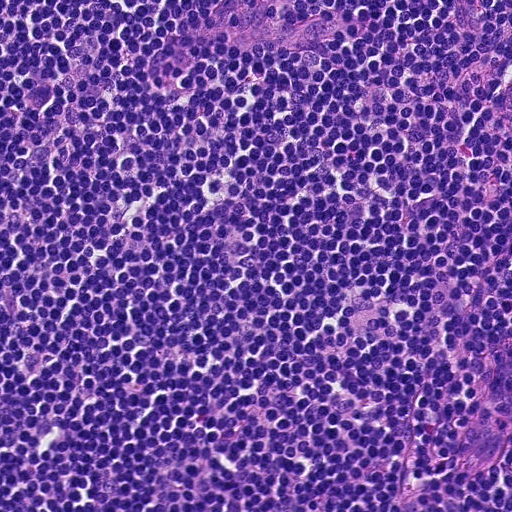
A 0.23-mm field of an H&E-stained sentinel lymph node from a breast-cancer patient (whole-slide image), shown at about 20×.
Question: Does this lymph node field contain metastatic tumour?
Answer: No, this field holds no outlined metastasis.